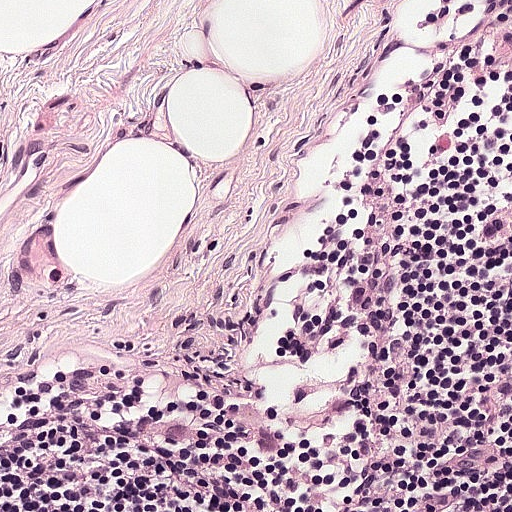
H&E-stained section of a sentinel lymph node (breast cancer), from a whole-slide image, viewed at about 20×: the field is about 0.25 mm across.
Question: Is there metastatic carcinoma in this field?
Answer: No, this field holds no outlined metastasis.